Question: 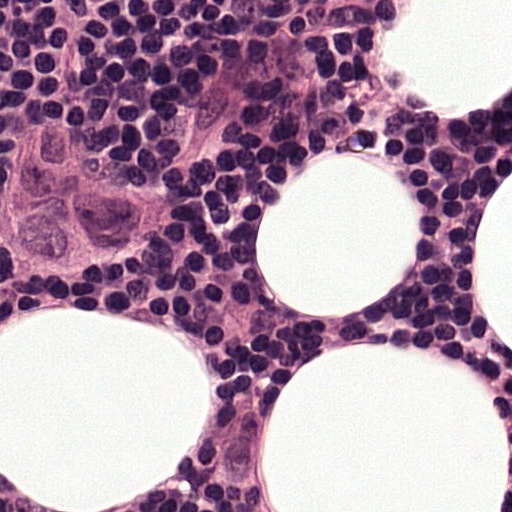
At roughly what magnification is this field shown?

Choices:
 (A) about 10×
 (B) about 2.5×
 (C) about 20×
 (D) about 5×
 (E) about 40×

Answer: (E) about 40×
A 0.12-mm field of an H&E-stained sentinel lymph node from a breast-cancer patient (whole-slide image), shown at about 40×.
Metastatic tumour outline, simplified to 17 points and listed clockwise in crop pixels (x, y): (26, 90), (63, 108), (86, 108), (90, 117), (113, 126), (131, 158), (190, 190), (194, 244), (172, 276), (149, 289), (54, 289), (31, 281), (13, 262), (0, 245), (4, 149), (26, 122), (79, 122).
The annotated tumour makes up about 10% of the crop.